Question: 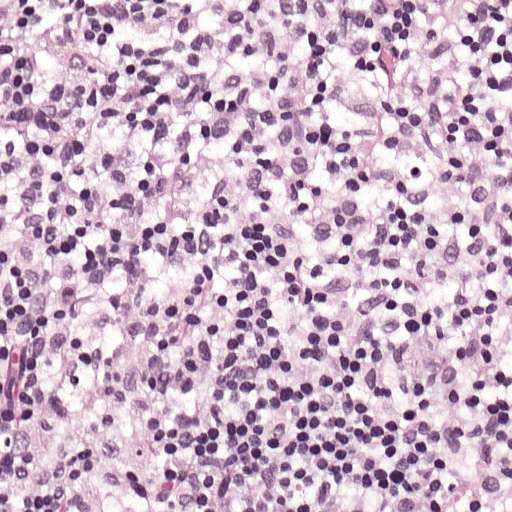
At roughly what magnification is this field shown?

Choices:
 (A) about 10×
 (B) about 20×
 (C) about 5×
 (D) about 40×
 (E) about 2.5×

Answer: (B) about 20×
A 0.25-mm field of an H&E-stained sentinel lymph node from a breast-cancer patient (whole-slide image), shown at about 20×.